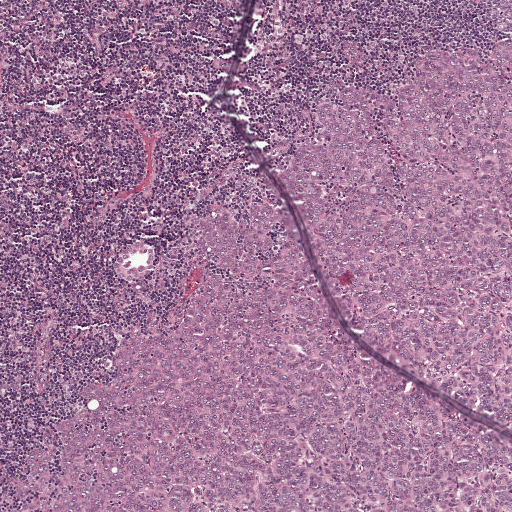
A 1-mm field of an H&E-stained sentinel lymph node from a breast-cancer patient (whole-slide image), shown at about 5×.
Question: Which parts of this field are metastatic tumour?
Answer: Two metastatic tumour regions, each outlined as a closed clockwise path in crop pixels (x, y), largest first: region 1: (511, 38), (511, 511), (6, 511), (48, 424), (127, 337), (152, 321), (179, 327), (207, 271), (193, 207), (226, 168), (237, 163), (264, 199), (265, 179), (315, 133), (333, 86), (392, 89), (428, 44); region 2: (135, 241), (146, 241), (156, 245), (159, 255), (159, 265), (145, 292), (135, 292), (119, 280), (113, 271), (112, 261), (125, 244).
About 60% of the image area is annotated as tumour.